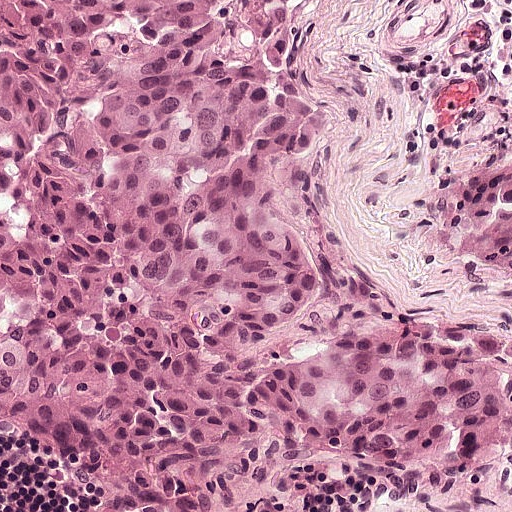
A 0.25-mm field of an H&E-stained sentinel lymph node from a breast-cancer patient (whole-slide image), shown at about 20×.
Boundaries of two metastatic tumour regions, simplified and listed clockwise, largest first: region 1: (0, 0), (261, 0), (333, 120), (298, 186), (304, 218), (382, 324), (450, 346), (498, 376), (511, 392), (511, 436), (459, 462), (409, 464), (370, 449), (288, 473), (282, 511), (72, 511), (48, 468), (4, 450); region 2: (511, 141), (511, 287), (502, 287), (480, 278), (459, 260), (449, 243), (446, 217), (466, 172).
The annotated tumour makes up about 70% of the crop.